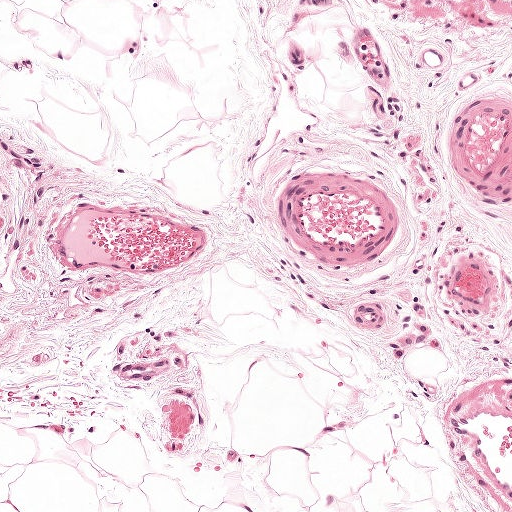
H&E-stained section of a sentinel lymph node (breast cancer), from a whole-slide image, viewed at about 10×: the field is about 0.5 mm across.